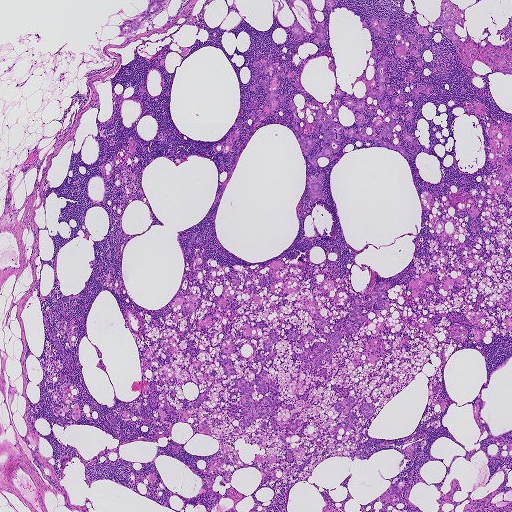
H&E-stained section of a sentinel lymph node (breast cancer), from a whole-slide image, viewed at about 2.5×: the field is about 1.9 mm across.
Eight metastatic tumour regions, each outlined as a closed clockwise path in crop pixels (x, y), largest first: region 1: (148, 0), (166, 0), (166, 2), (161, 10), (144, 20), (134, 31), (124, 34), (125, 35), (122, 36), (117, 36), (119, 32), (118, 25), (122, 24), (124, 20), (133, 18), (145, 10), (148, 3); region 2: (450, 4), (454, 11), (449, 12), (451, 18), (457, 16), (458, 18), (454, 28), (454, 30), (460, 38), (459, 46), (457, 47), (455, 47), (450, 38), (443, 35), (444, 25), (434, 25), (431, 21), (434, 21), (439, 15), (441, 10), (441, 12), (448, 10), (448, 5); region 3: (489, 50), (506, 55), (507, 50), (511, 51), (511, 59), (507, 63), (509, 66), (511, 67), (511, 75), (502, 73), (494, 68), (492, 66), (486, 51); region 4: (348, 396), (354, 397), (355, 404), (350, 409), (351, 412), (355, 417), (355, 420), (351, 429), (346, 430), (344, 428), (346, 416), (343, 412), (338, 412), (333, 408), (336, 403), (342, 401); region 5: (398, 27), (402, 31), (407, 32), (409, 33), (412, 37), (419, 41), (422, 45), (422, 48), (419, 49), (417, 48), (413, 46), (419, 51), (420, 54), (418, 59), (422, 62), (422, 65), (421, 66), (418, 66), (416, 65), (415, 58), (411, 55), (409, 53), (409, 48), (410, 43), (405, 38), (401, 34), (396, 34), (396, 31), (396, 29); region 6: (376, 15), (379, 21), (383, 17), (388, 19), (389, 23), (388, 26), (383, 27), (389, 36), (387, 38), (380, 36), (373, 31), (370, 24), (372, 16); region 7: (394, 485), (400, 489), (400, 496), (394, 501), (387, 503), (382, 502), (380, 499), (382, 492), (391, 486); region 8: (220, 357), (230, 358), (236, 371), (235, 374), (228, 376), (222, 374), (224, 370), (216, 361).
Two more tumour regions are annotated: one covers under 5% of the frame and lies mostly in its top right; one covers under 5% of the frame and lies mostly in its bottom right.
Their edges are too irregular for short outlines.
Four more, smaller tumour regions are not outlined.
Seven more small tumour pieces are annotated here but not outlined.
The annotated tumour makes up about 5% of the crop.